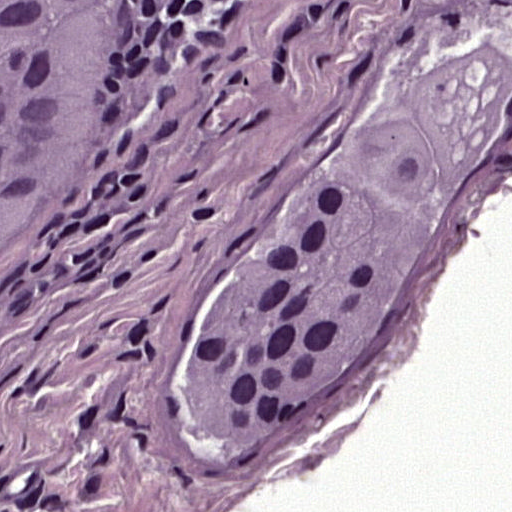
Lymph node section stained with H&E, from a whole-slide image of a breast-cancer sentinel node. Magnification about 40×, about 0.12 mm across the frame.
Question: Describe where the metastatic carcinoma lies in this crop.
Answer: Outlines of two tumour regions, largest first (closed clockwise paths, crop pixels): region 1: (479, 14), (508, 73), (420, 236), (402, 327), (337, 390), (260, 441), (169, 419), (178, 329), (233, 254), (303, 195), (362, 125), (418, 37); region 2: (0, 0), (139, 0), (129, 75), (58, 247), (0, 316).
About 35% of this field is tumour.